A 0.5-mm field of an H&E-stained sentinel lymph node from a breast-cancer patient (whole-slide image), shown at about 10×.
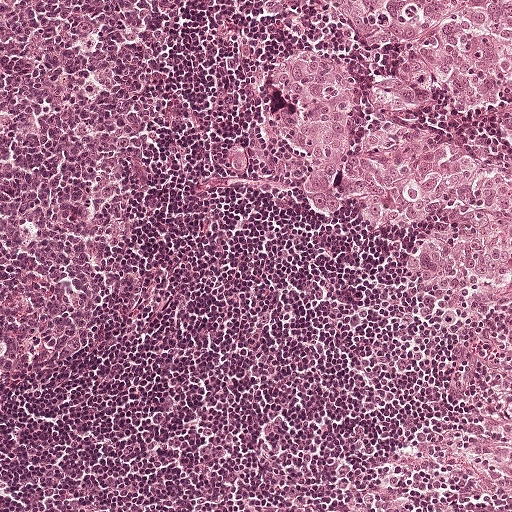
The outlined metastatic tumour's edge, as a closed clockwise path of 12 points: (511, 0), (511, 511), (434, 511), (386, 490), (391, 444), (450, 376), (448, 332), (376, 237), (296, 211), (224, 154), (262, 98), (269, 4).
The annotated tumour makes up about 30% of the crop.